Question: 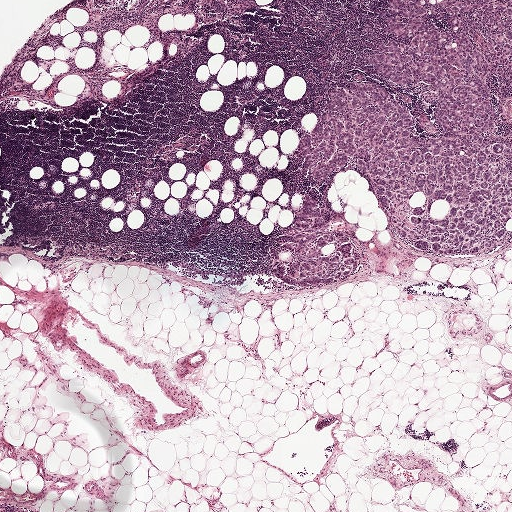
A 2.0-mm field of an H&E-stained sentinel lymph node from a breast-cancer patient (whole-slide image), shown at about 2.5×.
About how much of this crop is taken up by metastatic carcinoma?

Choices:
 (A) about 50% or more
 (B) about 25% to 45%
 (C) about 5% or less
 (D) none: no tumour is outlined
 (E) about 10% to 20%

Answer: (E) about 10% to 20%
About 15% of the field is tumour.
Two metastatic tumour regions, each outlined as a closed clockwise path in crop pixels (x, y), largest first: region 1: (390, 0), (511, 0), (511, 240), (434, 257), (395, 233), (352, 158), (317, 185), (295, 155), (325, 112), (325, 97), (350, 85), (387, 90), (416, 135), (439, 132), (428, 84), (390, 84), (368, 65), (376, 42), (410, 40), (382, 33), (377, 13); region 2: (311, 195), (326, 225), (334, 231), (343, 231), (348, 235), (357, 264), (357, 268), (347, 278), (336, 284), (307, 290), (277, 282), (273, 277), (280, 260), (289, 262), (291, 260), (285, 240), (287, 235), (299, 235), (294, 226), (304, 202).